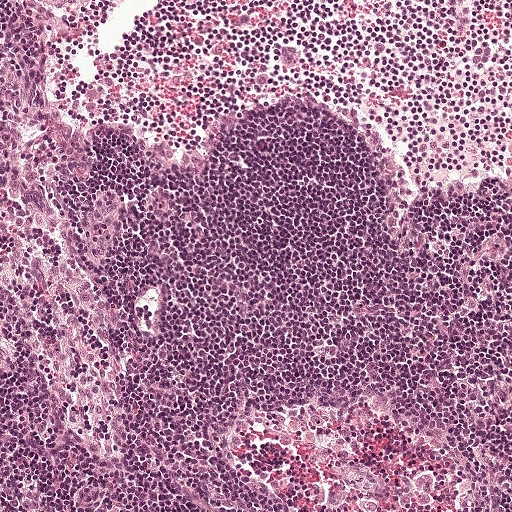
H&E-stained section of a sentinel lymph node (breast cancer), from a whole-slide image, viewed at about 10×: the field is about 0.5 mm across.
Question: Is there metastatic carcinoma in this field?
Answer: No: no metastatic tumour is outlined anywhere in this field.